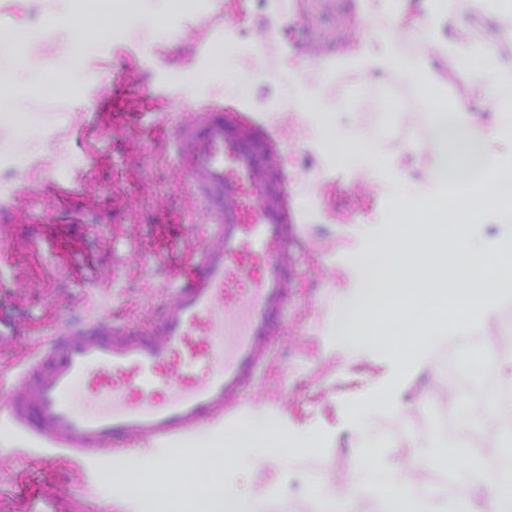
This is a crop of a whole-slide image: an H&E-stained breast-cancer sentinel lymph node section at roughly 10× magnification (the crop spans about 0.46 mm).